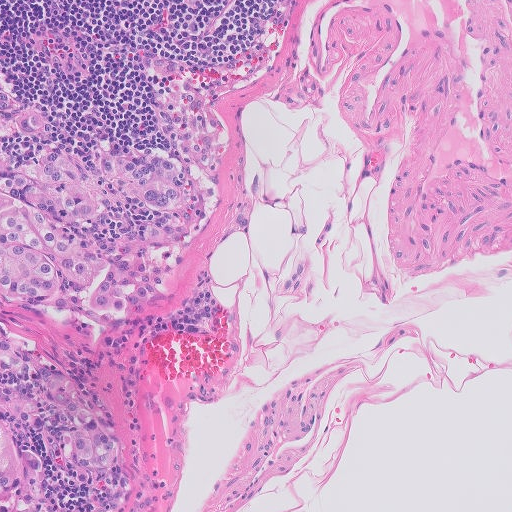
A 0.51-mm field of an H&E-stained sentinel lymph node from a breast-cancer patient (whole-slide image), shown at about 10×.
Question: Describe where the metastatic carcinoma lies in this crop.
Answer: The outlined metastatic tumour's edge, as a closed clockwise path of 18 points: (0, 57), (18, 64), (39, 114), (94, 130), (143, 106), (178, 61), (215, 102), (221, 159), (170, 138), (208, 178), (212, 238), (130, 319), (73, 311), (42, 356), (98, 452), (42, 462), (54, 511), (0, 511).
Tumour covers about 20% of the frame.